Lymph node section stained with H&E, from a whole-slide image of a breast-cancer sentinel node. Magnification about 5×, about 0.93 mm across the frame.
Image:
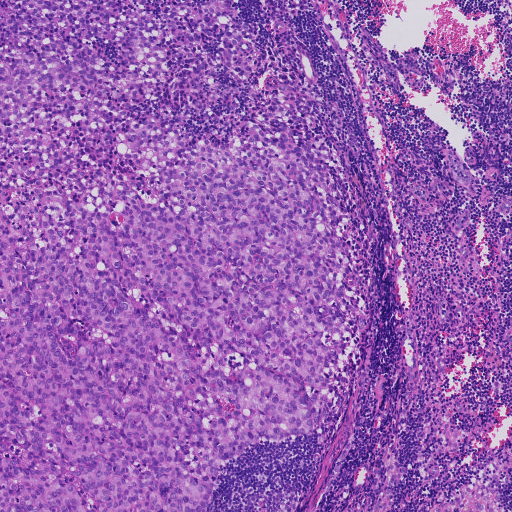
Question:
Trace the edge of each tumour region in this crop, as (x, y) pixel points.
Answer:
One metastatic tumour region; its boundary, reduced to 23 corners and listed clockwise: (0, 0), (238, 0), (267, 54), (262, 79), (220, 64), (226, 92), (210, 117), (178, 94), (180, 74), (137, 104), (126, 131), (156, 117), (224, 143), (284, 82), (315, 99), (338, 142), (370, 246), (365, 364), (348, 406), (311, 436), (229, 459), (208, 510), (0, 511).
Tumour covers about 60% of the frame.